This is a crop of a whole-slide image: an H&E-stained breast-cancer sentinel lymph node section at roughly 40× magnification (the crop spans about 0.12 mm).
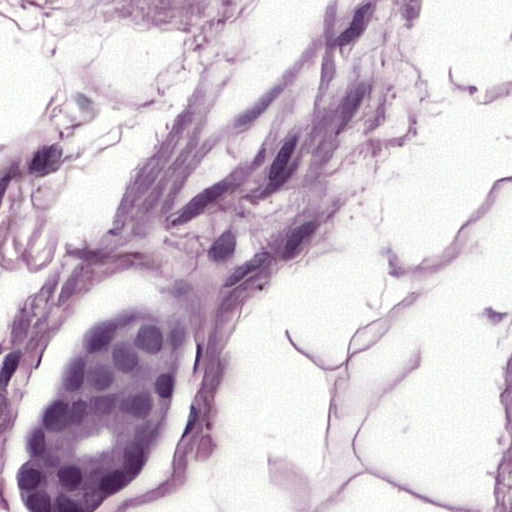
Metastatic tumour outline, simplified to 8 points and listed clockwise in crop pixels (x, y): (127, 298), (184, 317), (194, 374), (163, 457), (93, 511), (19, 511), (10, 459), (41, 358).
About 10% of this field is tumour.